This is a crop of a whole-slide image: an H&E-stained breast-cancer sentinel lymph node section at roughly 10× magnification (the crop spans about 0.5 mm).
Image:
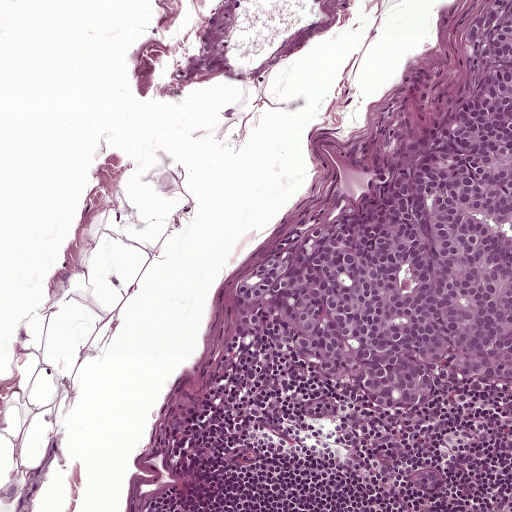
Question:
Where is the metastatic tumour in this field? Give each region's outline as (x, y) pixel points.
Answer:
Metastatic tumour outline, simplified to 12 points and listed clockwise in crop pixels (x, y): (511, 0), (511, 377), (473, 386), (427, 416), (369, 413), (283, 354), (237, 353), (233, 283), (369, 195), (447, 113), (467, 74), (466, 24).
The annotated tumour makes up about 25% of the crop.